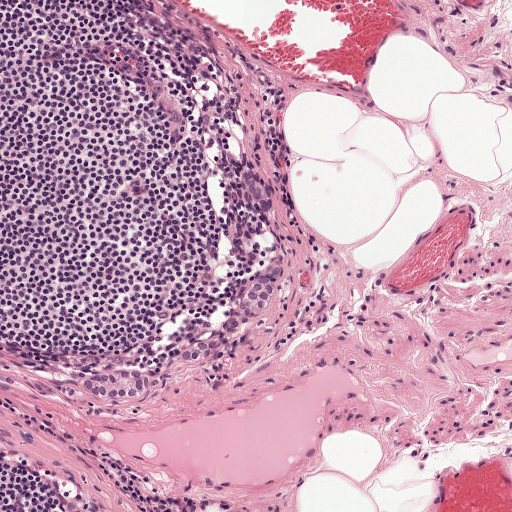
H&E-stained section of a sentinel lymph node (breast cancer), from a whole-slide image, viewed at about 10×: the field is about 0.5 mm across.
Outlines of three tumour regions, largest first (closed clockwise paths, crop pixels): region 1: (276, 258), (282, 275), (276, 290), (259, 315), (224, 346), (210, 354), (196, 359), (180, 358), (182, 350), (204, 340), (217, 331), (245, 293); region 2: (138, 370), (147, 373), (149, 386), (142, 398), (99, 399), (86, 393), (81, 383), (92, 372); region 3: (244, 167), (256, 170), (273, 182), (273, 210), (264, 218), (250, 203), (243, 186).
Tumour covers under 5% of the frame.